Lymph node section stained with H&E, from a whole-slide image of a breast-cancer sentinel node. Magnification about 5×, about 0.93 mm across the frame.
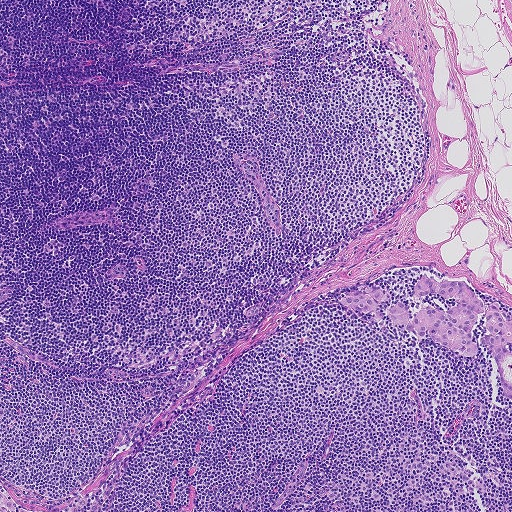
Question: Which parts of this field are metastatic tumour?
Answer: Tumour region outline (a closed clockwise path, crop pixels): (424, 272), (439, 281), (465, 281), (486, 308), (494, 301), (508, 321), (511, 319), (511, 400), (503, 390), (493, 357), (479, 343), (490, 333), (486, 314), (478, 314), (471, 329), (478, 350), (470, 357), (400, 327), (392, 320), (388, 304), (378, 305), (383, 318), (338, 301), (362, 286), (409, 305), (411, 320), (418, 308), (444, 311), (457, 302), (433, 293), (421, 299), (415, 296), (415, 284).
The annotated tumour makes up about 5% of the crop.